Question: 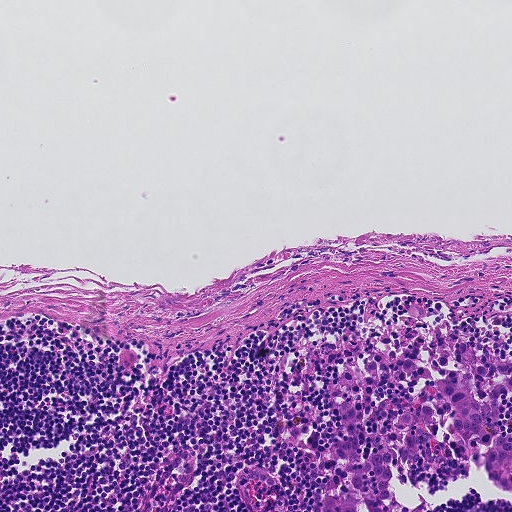
This is a crop of a whole-slide image: an H&E-stained breast-cancer sentinel lymph node section at roughly 10× magnification (the crop spans about 0.46 mm).
Estimate the proportion of this field that is metastatic tumour.

Choices:
 (A) about 10% to 20%
 (B) about 5% or less
 (C) about 25% to 45%
 (D) none: no tumour is outlined
 (E) about 50% or more

Answer: (B) about 5% or less
About 5% of the field is tumour.
One metastatic tumour region; its boundary, reduced to 23 corners and listed clockwise: (466, 346), (483, 365), (511, 361), (511, 493), (476, 462), (390, 465), (393, 494), (413, 507), (425, 502), (422, 511), (320, 506), (330, 483), (324, 460), (342, 426), (336, 401), (356, 410), (363, 460), (415, 394), (417, 381), (399, 365), (448, 356), (458, 365), (454, 348).